A 1-mm field of an H&E-stained sentinel lymph node from a breast-cancer patient (whole-slide image), shown at about 5×.
Image:
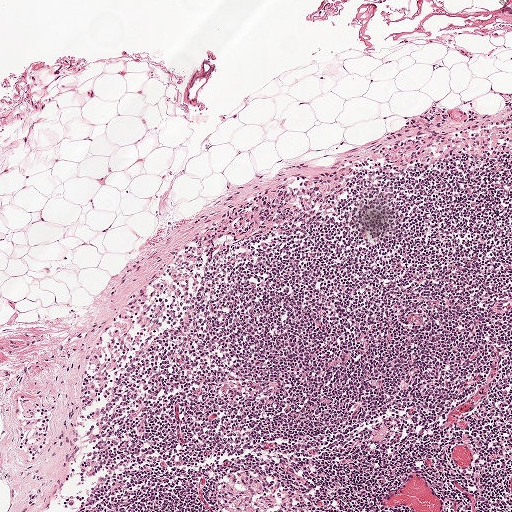
Question:
Does this lymph node field contain metastatic tumour?
Answer:
No, this field holds no outlined metastasis.